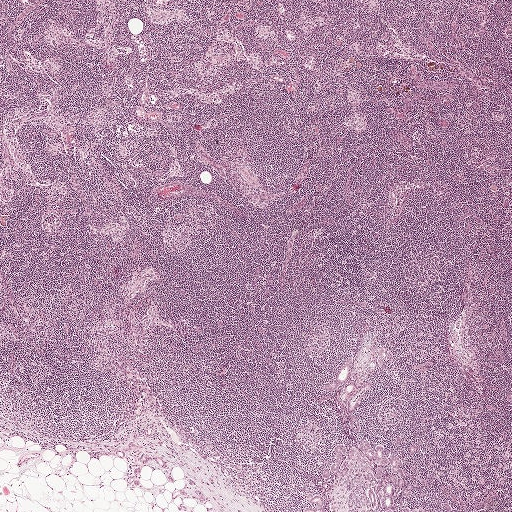
This is a crop of a whole-slide image: an H&E-stained breast-cancer sentinel lymph node section at roughly 2.5× magnification (the crop spans about 2.0 mm).
Outlines of six tumour regions, largest first (closed clockwise paths, crop pixels): region 1: (366, 440), (383, 447), (386, 457), (397, 454), (412, 486), (412, 496), (401, 499), (401, 504), (411, 511), (381, 511), (378, 506), (349, 511), (345, 494), (335, 485), (325, 511), (303, 511), (312, 504), (308, 492), (329, 499), (331, 483), (322, 476), (327, 468), (332, 477), (336, 445); region 2: (362, 352), (363, 355), (375, 363), (375, 369), (373, 371), (370, 371), (370, 373), (368, 376), (362, 378), (359, 383), (356, 386), (351, 394), (343, 400), (340, 400), (339, 397), (350, 380), (353, 374), (358, 370), (358, 366), (362, 361), (359, 357), (359, 355); region 3: (348, 355), (352, 357), (352, 362), (346, 385), (331, 393), (323, 389), (334, 379); region 4: (370, 380), (372, 382), (359, 402), (355, 412), (350, 414), (345, 409), (346, 401), (350, 394); region 5: (375, 346), (382, 347), (385, 350), (384, 366), (382, 367), (377, 365), (376, 359), (373, 358), (373, 349); region 6: (351, 414), (354, 414), (360, 422), (360, 429), (359, 432), (356, 432), (352, 430), (349, 424), (349, 419).
Region 6 encloses a non-tumour hole of about 20% of its area.
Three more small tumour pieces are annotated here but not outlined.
About 5% of the image area is annotated as tumour.